Question: 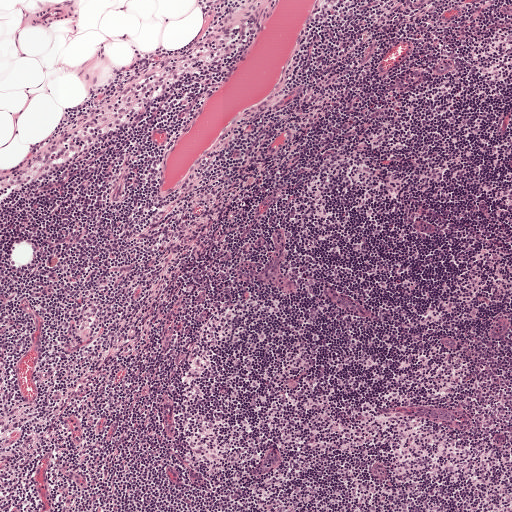
At roughly what magnification is this field shown?

Choices:
 (A) about 5×
 (B) about 2.5×
 (C) about 20×
 (D) about 40×
 (E) about 10×

Answer: (A) about 5×
Lymph node section stained with H&E, from a whole-slide image of a breast-cancer sentinel node. Magnification about 5×, about 1 mm across the frame.